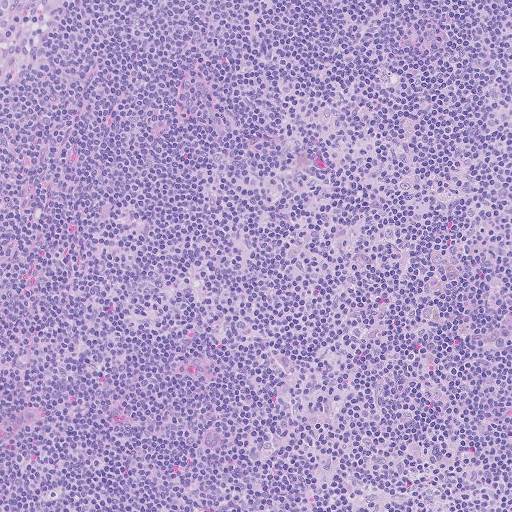
Lymph node section stained with H&E, from a whole-slide image of a breast-cancer sentinel node. Magnification about 10×, about 0.51 mm across the frame.